H&E-stained section of a sentinel lymph node (breast cancer), from a whole-slide image, viewed at about 10×: the field is about 0.46 mm across.
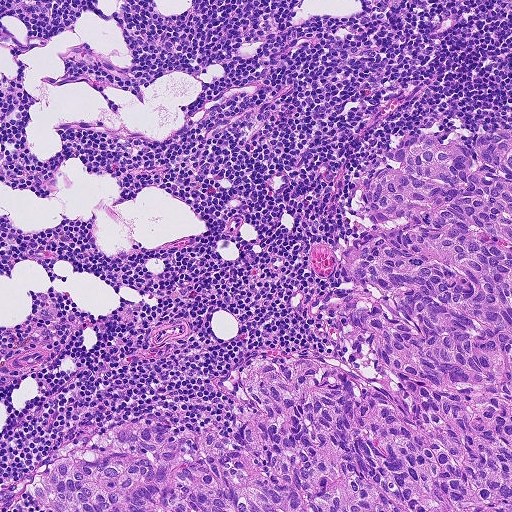
Tumour region outline (a closed clockwise path, crop pixels): (401, 129), (511, 131), (511, 511), (30, 504), (34, 464), (67, 440), (148, 412), (243, 448), (251, 412), (236, 396), (240, 354), (259, 344), (336, 355), (307, 325), (325, 286), (349, 285), (339, 247), (377, 226), (358, 219), (349, 198), (357, 178), (394, 162), (388, 147).
About 35% of this field is tumour.